Question: 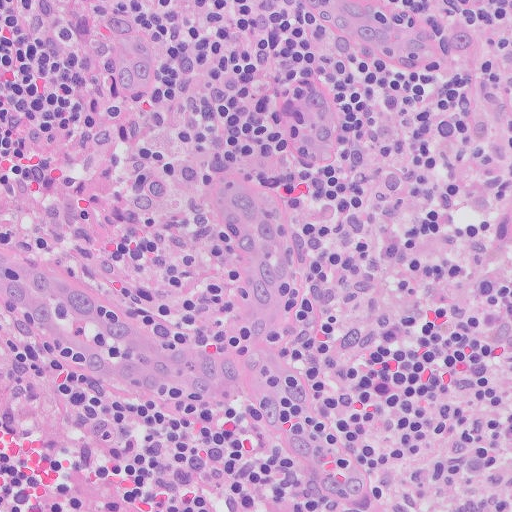
About what magnification does this crop show?

Choices:
 (A) about 20×
 (B) about 5×
 (C) about 10×
 (D) about 2.5×
 (E) about 40×

Answer: (A) about 20×
Lymph node section stained with H&E, from a whole-slide image of a breast-cancer sentinel node. Magnification about 20×, about 0.26 mm across the frame.